A 0.23-mm field of an H&E-stained sentinel lymph node from a breast-cancer patient (whole-slide image), shown at about 20×.
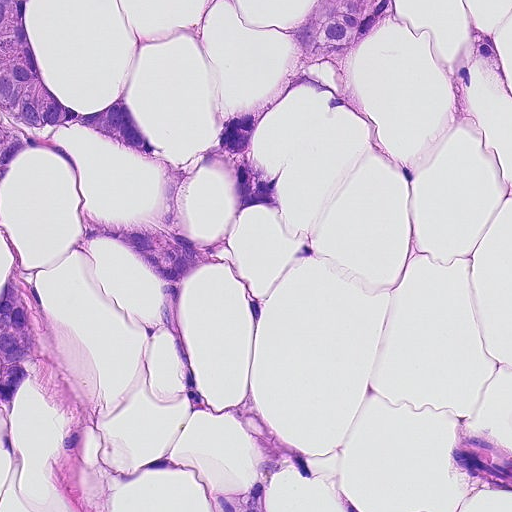
Question: Is any metastatic breast cancer visible in this crop?
Answer: Yes.
Outlines of three tumour regions, largest first (closed clockwise paths, crop pixels): region 1: (0, 0), (33, 0), (42, 82), (92, 107), (126, 92), (162, 152), (214, 149), (228, 122), (275, 99), (248, 146), (281, 208), (234, 232), (230, 262), (178, 285), (204, 392), (214, 406), (244, 381), (270, 432), (317, 460), (316, 477), (288, 474), (272, 511), (207, 511), (255, 481), (258, 454), (244, 430), (194, 411), (144, 255), (76, 234), (77, 206), (134, 221), (154, 203), (160, 177), (142, 158), (53, 128), (86, 171), (76, 188), (38, 150), (0, 204); region 2: (0, 220), (8, 242), (38, 290), (43, 317), (43, 348), (36, 375), (20, 396), (12, 422), (0, 442); region 3: (321, 0), (400, 0), (381, 22), (338, 54), (312, 61), (288, 50), (303, 26), (322, 8).
About 15% of the image area is annotated as tumour.